Image:
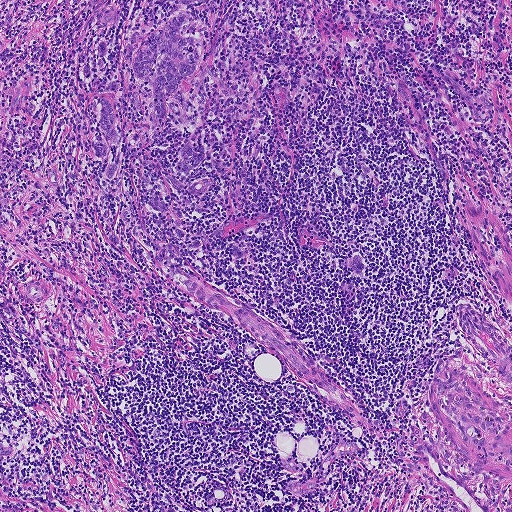
Lymph node section stained with H&E, from a whole-slide image of a breast-cancer sentinel node. Magnification about 5×, about 0.93 mm across the frame.
Question:
Is there metastatic carcinoma in this field?
Answer:
Yes.
Outlines of three tumour regions, largest first (closed clockwise paths, crop pixels): region 1: (181, 10), (188, 12), (188, 20), (180, 32), (196, 40), (199, 63), (195, 71), (167, 95), (165, 102), (167, 118), (160, 131), (154, 117), (151, 86), (135, 76), (131, 69), (131, 54), (144, 41), (145, 35), (158, 28), (174, 13); region 2: (106, 95), (112, 100), (115, 106), (114, 128), (119, 134), (119, 142), (107, 150), (106, 157), (117, 167), (114, 174), (108, 177), (104, 164), (94, 152), (93, 144), (100, 131), (97, 124), (102, 108), (96, 103), (99, 96); region 3: (189, 144), (202, 146), (203, 152), (201, 164), (195, 168), (184, 171), (178, 170), (176, 164), (180, 159), (183, 146).
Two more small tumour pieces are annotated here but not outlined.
The annotated tumour makes up under 5% of the crop.